This is a crop of a whole-slide image: an H&E-stained breast-cancer sentinel lymph node section at roughly 40× magnification (the crop spans about 0.12 mm).
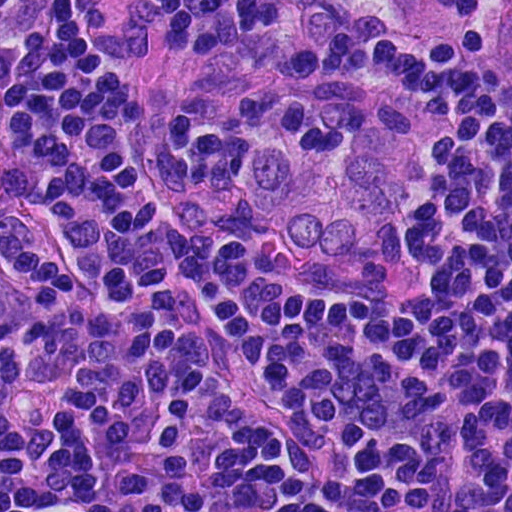
Two metastatic tumour regions, each outlined as a closed clockwise path in crop pixels (x, y), largest first: region 1: (347, 122), (381, 129), (403, 155), (414, 185), (414, 220), (398, 250), (369, 269), (336, 269), (298, 256), (276, 230), (255, 199), (244, 168), (266, 137), (318, 180), (340, 154); region 2: (388, 0), (511, 0), (511, 83), (437, 34), (414, 32), (395, 15).
Tumour covers about 10% of the frame.